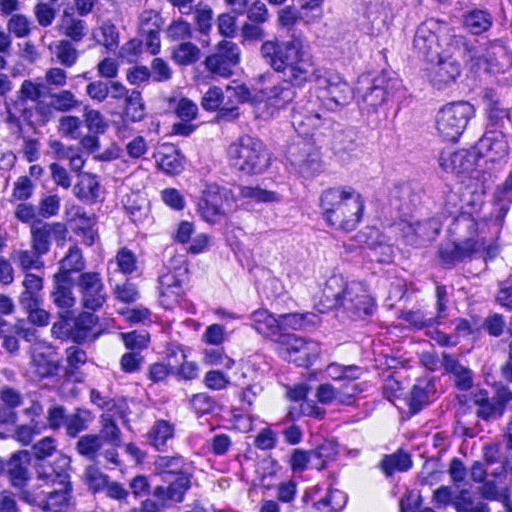
This is a crop of a whole-slide image: an H&E-stained breast-cancer sentinel lymph node section at roughly 40× magnification (the crop spans about 0.12 mm).
This field holds annotated metastatic tumour.
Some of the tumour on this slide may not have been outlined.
Metastatic tumour outline, simplified to 15 points and listed clockwise in crop pixels (x, y): (313, 0), (463, 0), (480, 12), (511, 75), (511, 164), (472, 267), (432, 270), (396, 305), (348, 323), (254, 320), (112, 270), (104, 219), (125, 171), (158, 136), (294, 96).
The annotated tumour makes up about 35% of the crop.